A 0.23-mm field of an H&E-stained sentinel lymph node from a breast-cancer patient (whole-slide image), shown at about 20×.
Question: 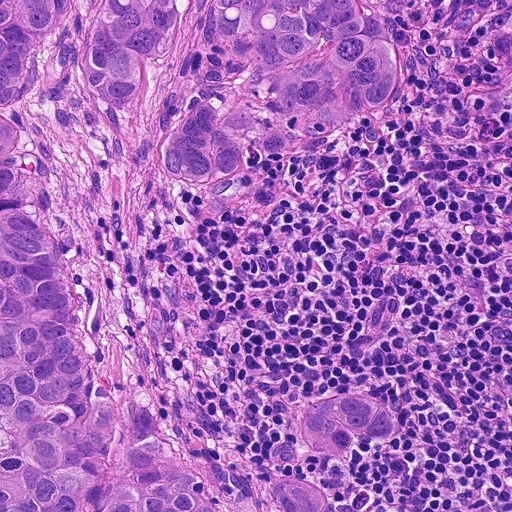
Roughly what share of this field is metastatic tumour?

Choices:
 (A) about 25% to 45%
 (B) about 10% to 20%
 (C) about 50% or more
 (D) about 5% or less
 (E) none: no tumour is outlined

Answer: (A) about 25% to 45%
Outlines of three tumour regions, largest first (closed clockwise paths, crop pixels): region 1: (0, 0), (74, 0), (32, 90), (8, 111), (34, 140), (17, 155), (69, 240), (92, 334), (92, 396), (162, 404), (178, 446), (214, 477), (235, 511), (0, 511); region 2: (101, 0), (388, 0), (402, 86), (372, 121), (248, 178), (236, 202), (201, 205), (146, 168), (188, 87), (200, 42), (184, 8), (132, 111), (82, 98), (81, 52); region 3: (368, 386), (396, 420), (396, 436), (356, 462), (318, 463), (307, 479), (338, 486), (337, 511), (250, 511), (265, 479), (276, 471), (306, 466), (292, 422), (323, 388).
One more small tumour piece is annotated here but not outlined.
About 35% of the field is tumour.